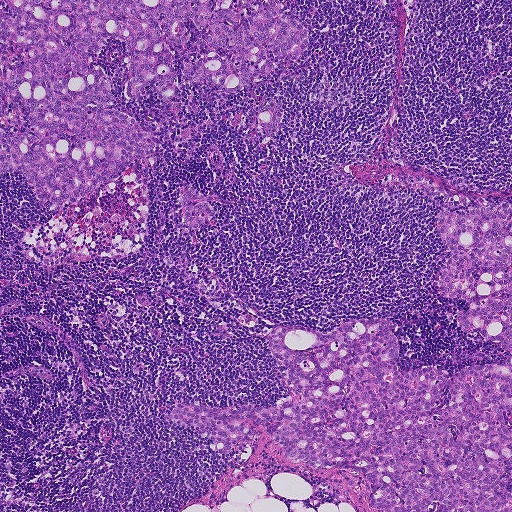
H&E-stained section of a sentinel lymph node (breast cancer), from a whole-slide image, viewed at about 5×: the field is about 0.93 mm across.
Two metastatic tumour regions, each outlined as a closed clockwise path in crop pixels (x, y), largest first: region 1: (452, 196), (511, 198), (511, 511), (376, 511), (354, 469), (288, 461), (260, 429), (248, 460), (210, 450), (171, 406), (288, 396), (265, 340), (276, 326), (384, 318), (408, 370), (504, 364), (498, 342), (459, 330), (466, 301), (434, 289), (449, 251), (436, 228); region 2: (0, 0), (280, 0), (304, 25), (306, 49), (268, 78), (285, 112), (259, 146), (267, 79), (218, 105), (191, 84), (172, 105), (152, 90), (129, 100), (121, 41), (98, 50), (117, 106), (164, 130), (156, 168), (215, 209), (192, 232), (155, 169), (57, 210), (5, 173).
About 35% of this field is tumour.